This is a crop of a whole-slide image: an H&E-stained breast-cancer sentinel lymph node section at roughly 40× magnification (the crop spans about 0.12 mm).
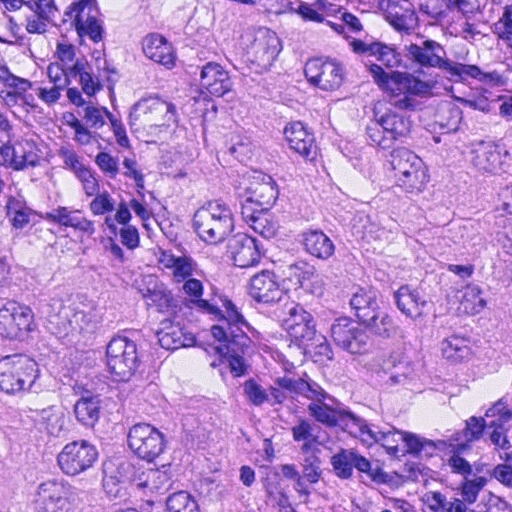
This field holds annotated metastatic tumour.
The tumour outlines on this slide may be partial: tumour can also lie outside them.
Outlines of two tumour regions, largest first (closed clockwise paths, crop pixels): region 1: (105, 0), (238, 0), (305, 16), (355, 49), (386, 103), (443, 93), (511, 107), (511, 398), (499, 414), (447, 440), (386, 432), (199, 276), (137, 165); region 2: (0, 200), (90, 246), (185, 323), (235, 441), (228, 511), (0, 511).
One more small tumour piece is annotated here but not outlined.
About 65% of the image area is annotated as tumour.